Question: 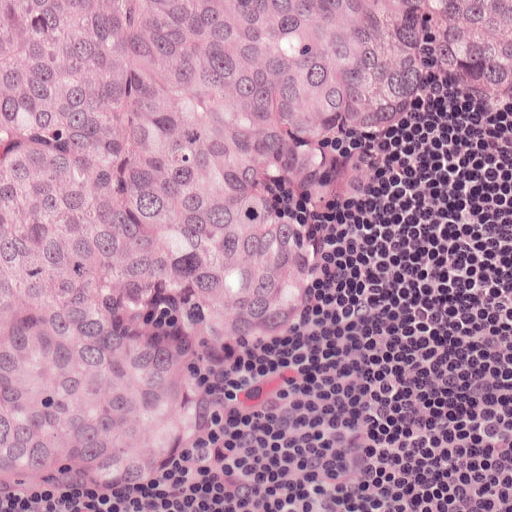
This is a crop of a whole-slide image: an H&E-stained breast-cancer sentinel lymph node section at roughly 20× magnification (the crop spans about 0.25 mm).
Roughly what share of this field is metastatic tumour?

Choices:
 (A) about 10% to 20%
 (B) about 50% or more
 (C) none: no tumour is outlined
 (D) about 5% or less
 (E) about 25% to 45%

Answer: (B) about 50% or more
About 65% of the field is tumour.
Tumour region outline (a closed clockwise path, crop pixels): (0, 0), (511, 0), (511, 121), (444, 96), (404, 134), (330, 154), (316, 315), (288, 344), (213, 360), (200, 430), (150, 490), (74, 511), (0, 511).